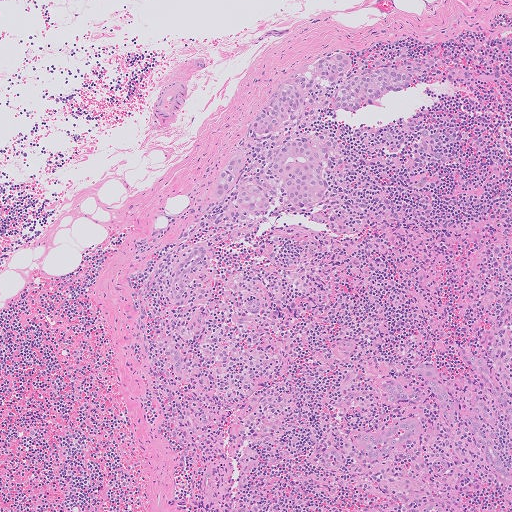
This is a crop of a whole-slide image: an H&E-stained breast-cancer sentinel lymph node section at roughly 5× magnification (the crop spans about 1.0 mm).
Outlines of two tumour regions, largest first (closed clockwise paths, crop pixels): region 1: (313, 131), (335, 140), (341, 155), (331, 176), (333, 182), (328, 196), (310, 208), (225, 225), (221, 220), (225, 206), (204, 198), (206, 184), (221, 164), (236, 154), (243, 154), (248, 159), (245, 175), (252, 173), (277, 146); region 2: (344, 51), (352, 60), (352, 67), (356, 72), (363, 72), (373, 61), (380, 60), (386, 65), (416, 68), (418, 82), (413, 88), (384, 96), (350, 112), (334, 111), (329, 106), (334, 84), (313, 106), (274, 132), (253, 133), (252, 118), (271, 94), (292, 72), (328, 52).
The annotated tumour makes up about 5% of the crop.